Question: 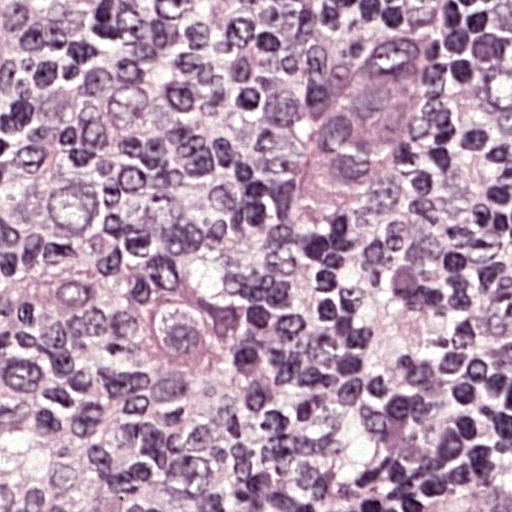
At roughly what magnification is this field shown?

Choices:
 (A) about 5×
 (B) about 40×
 (C) about 20×
 (D) about 2.5×
 (E) about 10×

Answer: (B) about 40×
This is a crop of a whole-slide image: an H&E-stained breast-cancer sentinel lymph node section at roughly 40× magnification (the crop spans about 0.12 mm).
The outlined metastatic tumour's edge, as a closed clockwise path of 8 points: (420, 23), (436, 39), (425, 112), (376, 197), (299, 231), (285, 191), (315, 127), (373, 43).
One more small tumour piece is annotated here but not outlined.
The annotated tumour makes up about 10% of the crop.